Question: 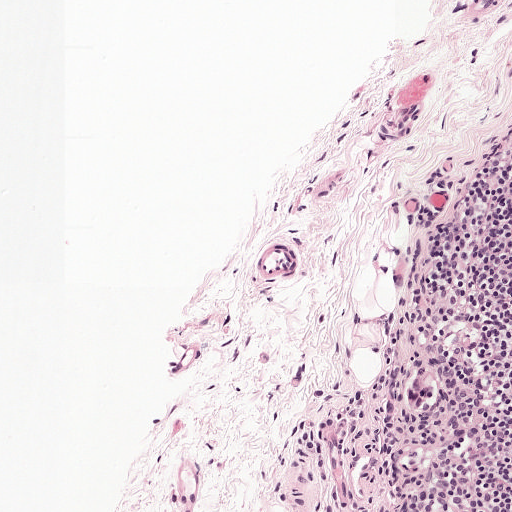
Lymph node section stained with H&E, from a whole-slide image of a breast-cancer sentinel node. Magnification about 10×, about 0.5 mm across the frame.
Estimate the proportion of this field that is metastatic tumour.

Choices:
 (A) about 5% or less
 (B) none: no tumour is outlined
 (C) about 25% to 45%
 (D) about 10% to 20%
 (E) about 50% or more

Answer: (A) about 5% or less
Under 5% of the field is tumour.
Metastatic tumour outline, simplified to 9 points and listed clockwise in crop pixels (x, y): (422, 365), (432, 371), (437, 389), (434, 406), (425, 412), (416, 412), (408, 406), (408, 388), (410, 379).